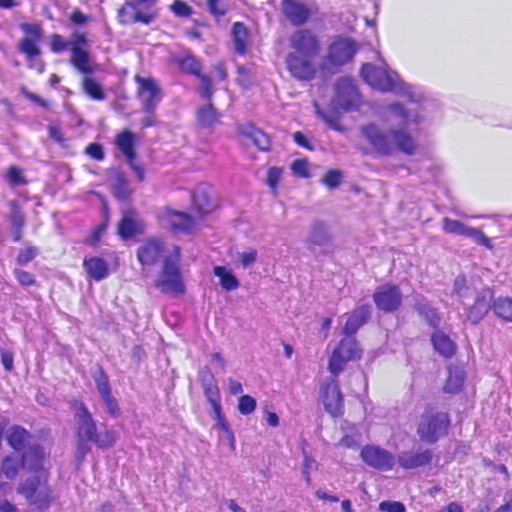
A 0.12-mm field of an H&E-stained sentinel lymph node from a breast-cancer patient (whole-slide image), shown at about 40×.
Outlines of two tumour regions, largest first (closed clockwise paths, crop pixels): region 1: (401, 266), (470, 310), (497, 389), (468, 465), (393, 489), (323, 449), (303, 372), (343, 302); region 2: (0, 403), (73, 433), (96, 510), (0, 511).
Tumour covers about 15% of the frame.